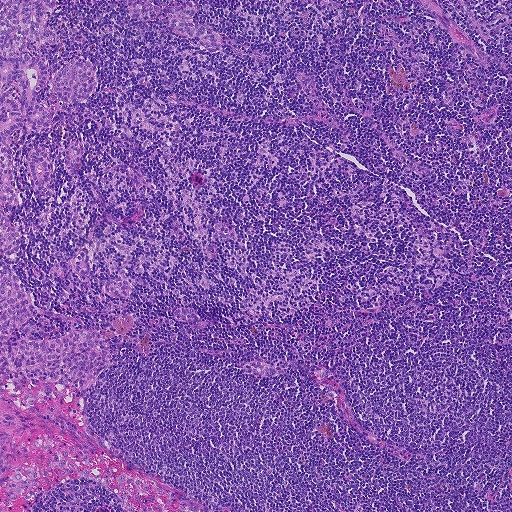
This is a crop of a whole-slide image: an H&E-stained breast-cancer sentinel lymph node section at roughly 5× magnification (the crop spans about 0.93 mm).
One metastatic tumour region; its boundary, reduced to 38 corners and listed clockwise: (0, 0), (56, 0), (58, 41), (40, 53), (51, 77), (72, 58), (98, 71), (82, 102), (54, 102), (50, 80), (35, 102), (53, 120), (37, 136), (48, 196), (28, 165), (35, 134), (19, 128), (7, 142), (22, 204), (2, 207), (20, 239), (4, 258), (6, 263), (14, 268), (41, 310), (60, 316), (27, 318), (20, 335), (48, 341), (126, 316), (124, 335), (148, 331), (150, 343), (148, 357), (104, 343), (107, 367), (80, 392), (0, 386).
About 5% of the image area is annotated as tumour.